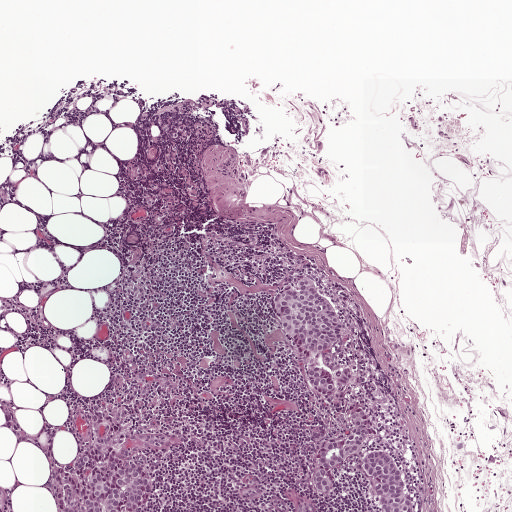
A 1-mm field of an H&E-stained sentinel lymph node from a breast-cancer patient (whole-slide image), shown at about 5×.
Question: Which parts of this field are metastatic tumour? Answer with the outline of each region, in pixels.
Answer: Boundaries of six metastatic tumour regions, simplified and listed clockwise, largest first: region 1: (93, 406), (100, 406), (112, 413), (129, 410), (124, 427), (140, 449), (144, 462), (158, 485), (153, 498), (129, 511), (65, 511), (67, 508), (83, 499), (88, 491), (76, 477), (76, 468), (93, 446), (109, 434), (107, 421); region 2: (301, 278), (311, 280), (328, 300), (344, 326), (336, 340), (321, 352), (318, 362), (319, 367), (332, 376), (334, 390), (329, 391), (314, 388), (304, 376), (317, 360), (302, 354), (291, 342), (280, 325), (276, 310), (277, 299), (282, 290), (286, 287), (296, 285); region 3: (381, 452), (393, 460), (402, 471), (402, 486), (409, 498), (411, 511), (384, 511), (367, 480), (362, 466), (367, 453); region 4: (362, 411), (366, 414), (366, 419), (364, 428), (365, 438), (361, 447), (331, 466), (327, 472), (333, 486), (329, 490), (319, 491), (314, 478), (320, 464), (320, 450), (323, 446), (338, 442), (354, 430), (352, 416); region 5: (150, 371), (154, 376), (151, 389), (147, 394), (134, 405), (143, 393), (142, 386), (138, 380), (137, 374); region 6: (0, 491), (4, 492), (11, 511), (0, 511).
Tumour covers about 5% of the frame.

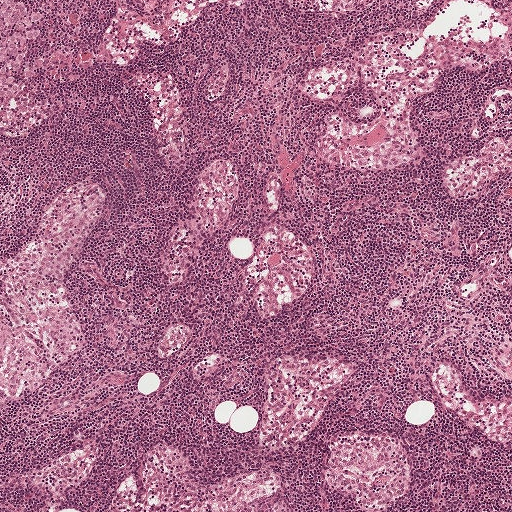
A 1-mm field of an H&E-stained sentinel lymph node from a breast-cancer patient (whole-slide image), shown at about 5×.
Question: Which parts of this field are metastatic tumour? Answer with the outline of each region, in pixels.
Answer: Tumour region outline (a closed clockwise path, crop pixels): (0, 0), (17, 0), (30, 12), (41, 13), (39, 23), (29, 26), (40, 32), (40, 36), (25, 46), (26, 55), (23, 66), (12, 74), (12, 84), (17, 88), (16, 92), (0, 101).
Tumour covers under 5% of the frame.

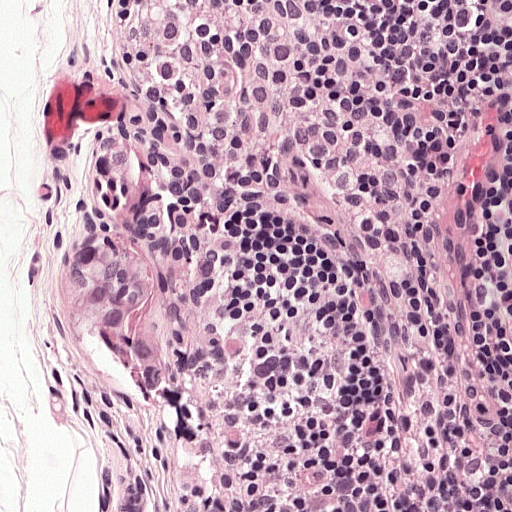
H&E-stained section of a sentinel lymph node (breast cancer), from a whole-slide image, viewed at about 20×: the field is about 0.25 mm across.
Question: Which parts of this field are metastatic tumour? Answer with the outline of each region, in pixels.
Answer: Metastatic tumour outline, simplified to 13 points and listed clockwise in crop pixels (x, y): (100, 220), (128, 228), (155, 258), (159, 288), (154, 320), (167, 348), (171, 378), (147, 393), (78, 336), (60, 312), (48, 286), (54, 255), (72, 230).
About 5% of this field is tumour.

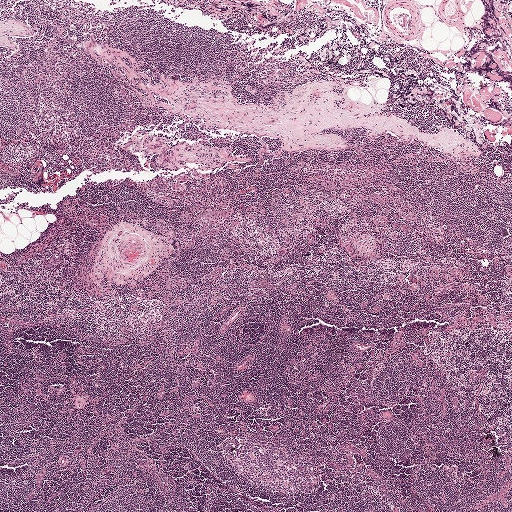
Lymph node section stained with H&E, from a whole-slide image of a breast-cancer sentinel node. Magnification about 2.5×, about 2.0 mm across the frame.
Question: Which parts of this field are metastatic tumour? Answer with the outline of each region, in pixels.
Answer: Outlines of two tumour regions, largest first (closed clockwise paths, crop pixels): region 1: (182, 173), (187, 175), (187, 180), (184, 182), (187, 186), (182, 192), (174, 192), (170, 189), (176, 178); region 2: (193, 169), (201, 172), (207, 172), (210, 174), (210, 176), (208, 178), (204, 179), (197, 178), (192, 176), (190, 173).
Under 5% of this field is tumour.